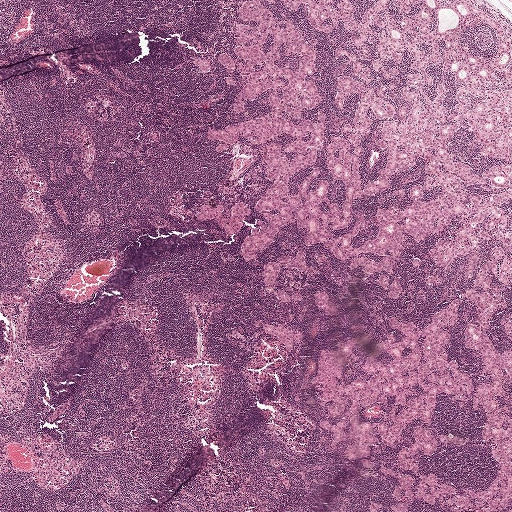
A 2.0-mm field of an H&E-stained sentinel lymph node from a breast-cancer patient (whole-slide image), shown at about 2.5×.
Eight metastatic tumour regions, each outlined as a closed clockwise path in crop pixels (x, y), largest first: region 1: (243, 202), (249, 206), (249, 213), (248, 216), (244, 215), (239, 231), (230, 234), (225, 232), (214, 219), (205, 221), (199, 219), (195, 215), (203, 204), (215, 206), (217, 204), (223, 208), (223, 211), (220, 214), (224, 217), (230, 216), (233, 204); region 2: (296, 253), (301, 253), (305, 268), (287, 277), (283, 267), (278, 267), (276, 283), (268, 286), (265, 285), (261, 275), (264, 263), (274, 261), (280, 256), (292, 257); region 3: (381, 466), (385, 467), (400, 475), (409, 474), (414, 479), (414, 484), (410, 488), (412, 498), (412, 503), (407, 509), (400, 511), (395, 511), (389, 508), (389, 506), (392, 504), (400, 503), (405, 500), (406, 498), (404, 495), (403, 490), (399, 491), (401, 498), (399, 501), (397, 501), (392, 497), (392, 492), (393, 489), (395, 486), (400, 484), (396, 479), (380, 472), (379, 470), (380, 467); region 4: (263, 322), (275, 327), (280, 324), (292, 333), (300, 332), (300, 341), (292, 344), (291, 350), (286, 351), (276, 337), (267, 334), (262, 330), (261, 324); region 5: (321, 291), (325, 294), (327, 301), (337, 307), (337, 314), (332, 316), (316, 306), (313, 299), (314, 293); region 6: (385, 275), (389, 278), (389, 286), (394, 280), (398, 281), (399, 288), (398, 294), (395, 297), (391, 297), (388, 295), (388, 289), (379, 286), (378, 278), (379, 276); region 7: (434, 274), (440, 277), (443, 280), (438, 285), (433, 287), (430, 287), (426, 287), (425, 284), (426, 280), (429, 276); region 8: (196, 58), (206, 60), (210, 66), (210, 70), (206, 71), (199, 71), (191, 62).
One more annotated tumour region covers about 30% of the frame and lies mostly in its right half.
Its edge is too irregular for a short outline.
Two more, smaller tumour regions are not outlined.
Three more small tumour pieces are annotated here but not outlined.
About 30% of this field is tumour.